A 0.93-mm field of an H&E-stained sentinel lymph node from a breast-cancer patient (whole-slide image), shown at about 5×.
Question: 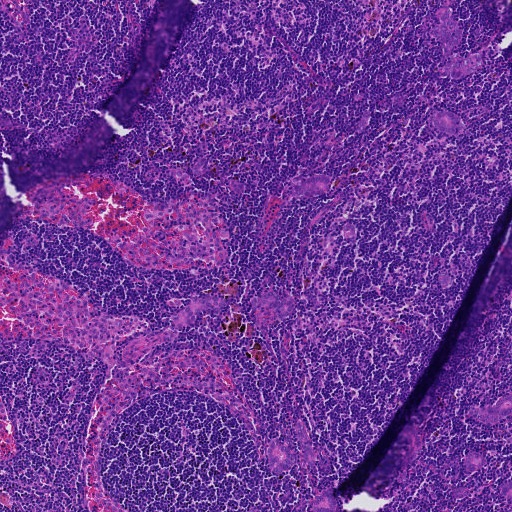
Roughly what share of this field is metastatic tumour?

Choices:
 (A) about 5% or less
 (B) about 25% to 45%
 (C) about 10% to 20%
 (D) about 50% or more
 (E) none: no tumour is outlined

Answer: (A) about 5% or less
The eight largest tumour regions' boundaries, simplified and listed clockwise, largest first: region 1: (446, 8), (451, 8), (462, 31), (462, 36), (452, 53), (461, 56), (462, 61), (479, 51), (482, 56), (482, 66), (460, 78), (446, 77), (442, 68), (454, 58), (449, 55), (445, 57), (439, 43), (431, 36), (430, 30), (438, 24), (440, 20), (439, 15); region 2: (208, 295), (223, 298), (225, 302), (224, 307), (217, 314), (208, 310), (190, 325), (181, 328), (176, 328), (170, 320), (172, 315), (188, 304), (193, 296), (204, 297); region 3: (269, 291), (278, 295), (288, 294), (292, 297), (293, 302), (292, 312), (288, 316), (279, 319), (264, 311), (255, 314), (252, 305), (252, 300), (256, 296), (261, 296); region 4: (326, 175), (331, 178), (330, 188), (317, 196), (295, 198), (289, 188), (291, 178), (296, 176), (306, 178); region 5: (508, 394), (511, 395), (511, 413), (490, 426), (485, 425), (472, 416), (470, 412), (471, 407), (492, 407), (503, 396); region 6: (273, 439), (287, 445), (293, 458), (292, 467), (284, 474), (274, 474), (268, 460), (266, 450), (269, 442); region 7: (444, 110), (454, 113), (465, 123), (465, 128), (462, 132), (451, 134), (436, 129), (430, 122), (431, 116); region 8: (297, 420), (302, 421), (314, 453), (314, 462), (313, 466), (308, 466), (302, 447), (296, 439), (296, 424).
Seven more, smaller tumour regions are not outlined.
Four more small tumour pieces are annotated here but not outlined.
About 5% of the field is tumour.